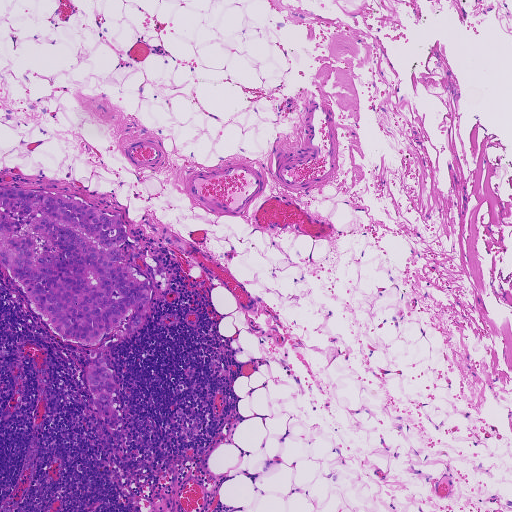
H&E-stained section of a sentinel lymph node (breast cancer), from a whole-slide image, viewed at about 5×: the field is about 0.93 mm across.
Two metastatic tumour regions, each outlined as a closed clockwise path in crop pixels (x, y), largest first: region 1: (0, 186), (46, 191), (119, 215), (128, 234), (116, 263), (129, 265), (132, 274), (147, 280), (149, 297), (144, 321), (126, 335), (127, 320), (120, 323), (96, 345), (70, 343), (35, 313), (0, 264); region 2: (102, 357), (113, 372), (116, 385), (108, 403), (112, 408), (117, 410), (118, 417), (110, 419), (99, 414), (86, 375), (95, 359).
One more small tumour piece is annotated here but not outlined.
The annotated tumour makes up about 5% of the crop.